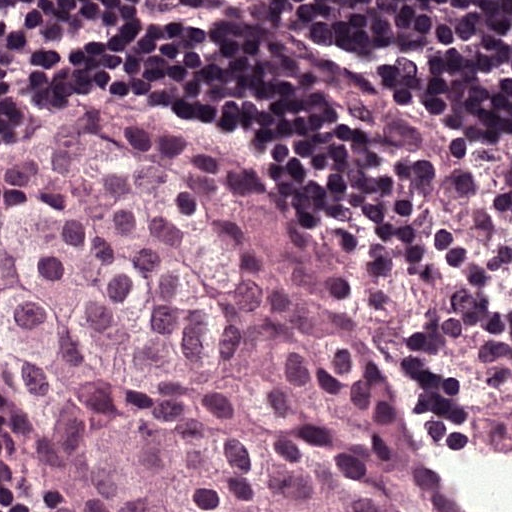
This is a crop of a whole-slide image: an H&E-stained breast-cancer sentinel lymph node section at roughly 40× magnification (the crop spans about 0.12 mm).
The outlined metastatic tumour's edge, as a closed clockwise path of 13 points: (148, 86), (245, 148), (300, 219), (319, 226), (397, 352), (448, 471), (481, 511), (45, 511), (19, 463), (12, 367), (0, 352), (0, 160), (63, 112).
About 55% of this field is tumour.